Question: 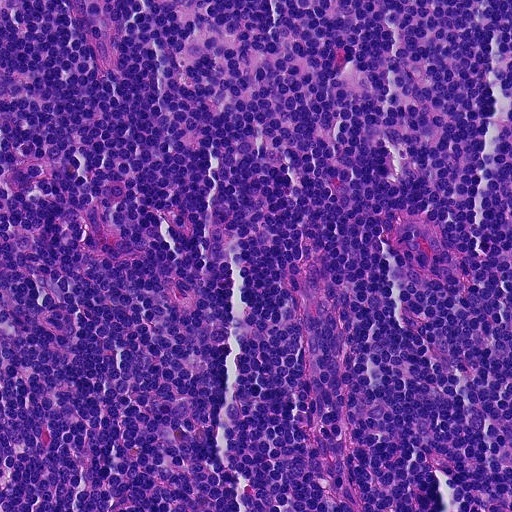
About what magnification does this crop show?

Choices:
 (A) about 5×
 (B) about 40×
 (C) about 20×
 (D) about 10×
 (E) about 2.5×

Answer: (C) about 20×
Lymph node section stained with H&E, from a whole-slide image of a breast-cancer sentinel node. Magnification about 20×, about 0.23 mm across the frame.